Question: 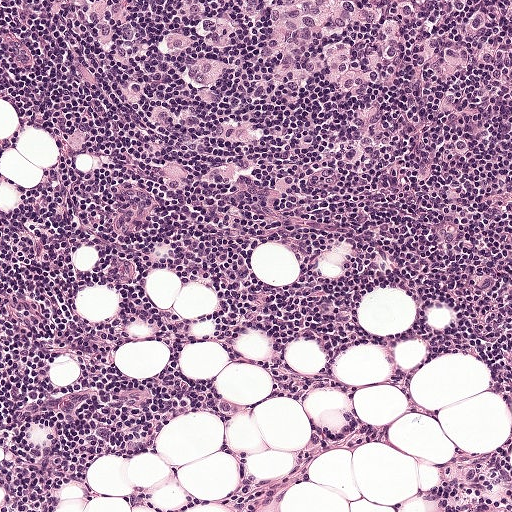
Lymph node section stained with H&E, from a whole-slide image of a breast-cancer sentinel node. Magnification about 10×, about 0.5 mm across the frame.
Estimate the proportion of this field that is metastatic tumour.

Choices:
 (A) about 50% or more
 (B) about 10% to 20%
 (C) none: no tumour is outlined
 (D) about 25% to 45%
 (E) about 5% or less

Answer: (D) about 25% to 45%
About 25% of the field is tumour.
Metastatic tumour outline, simplified to 11 points and listed clockwise in crop pixels (x, y): (511, 0), (511, 169), (394, 164), (340, 141), (311, 141), (288, 147), (244, 186), (174, 183), (150, 156), (142, 79), (74, 1).